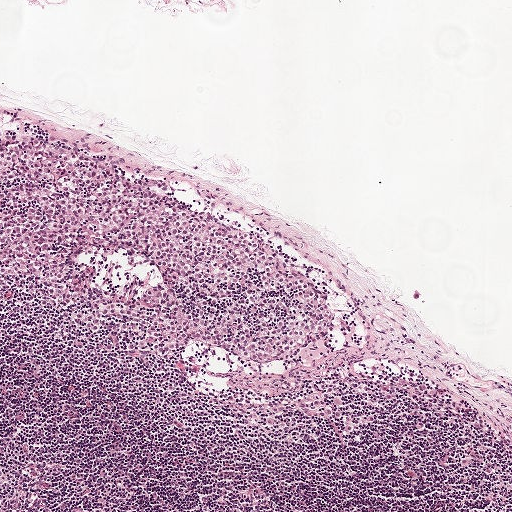
A 1-mm field of an H&E-stained sentinel lymph node from a breast-cancer patient (whole-slide image), shown at about 5×.
The outlined metastatic tumour's edge, as a closed clockwise path of 9 points: (1, 123), (115, 173), (269, 223), (326, 290), (340, 349), (306, 367), (198, 361), (90, 338), (0, 298).
Tumour covers about 20% of the frame.